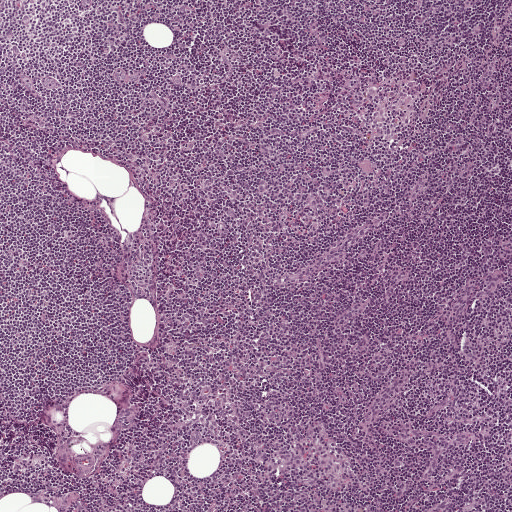
H&E-stained section of a sentinel lymph node (breast cancer), from a whole-slide image, viewed at about 5×: the field is about 1 mm across.